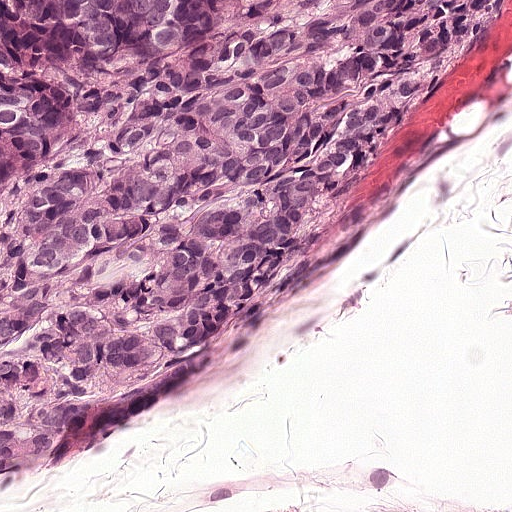
A 0.25-mm field of an H&E-stained sentinel lymph node from a breast-cancer patient (whole-slide image), shown at about 20×.
Tumour region outline (a closed clockwise path, crop pixels): (0, 0), (486, 0), (441, 80), (295, 230), (240, 305), (168, 364), (6, 454).
About 50% of this field is tumour.